Question: 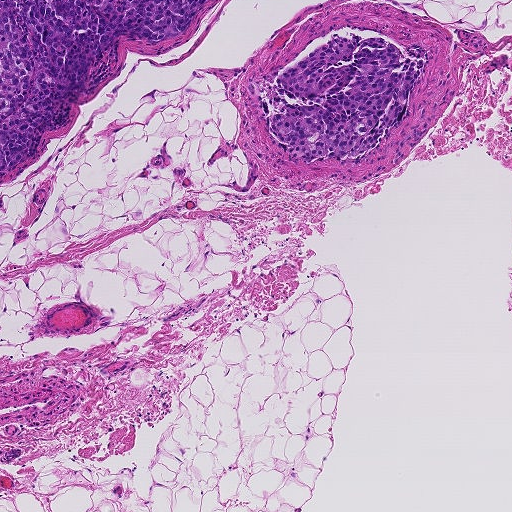
H&E-stained section of a sentinel lymph node (breast cancer), from a whole-slide image, viewed at about 5×: the field is about 0.93 mm across.
Roughly what share of this field is metastatic tumour?

Choices:
 (A) about 25% to 45%
 (B) about 5% or less
 (C) about 10% to 20%
 (D) about 50% or more
 (E) none: no tumour is outlined

Answer: (C) about 10% to 20%
About 10% of the field is tumour.
Two metastatic tumour regions, each outlined as a closed clockwise path in crop pixels (x, y), largest first: region 1: (0, 0), (13, 5), (15, 0), (208, 0), (179, 37), (157, 46), (124, 40), (117, 44), (85, 79), (87, 94), (70, 92), (57, 102), (19, 163), (0, 172); region 2: (339, 33), (349, 38), (358, 33), (365, 39), (381, 37), (420, 55), (427, 63), (398, 129), (359, 162), (288, 160), (270, 136), (266, 114), (274, 108), (274, 88), (284, 70).
Question: 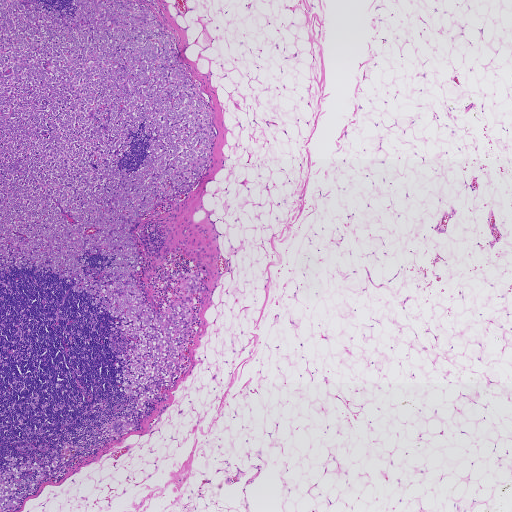
Lymph node section stained with H&E, from a whole-slide image of a breast-cancer sentinel node. Magnification about 2.5×, about 1.9 mm across the frame.
Roughly what share of this field is metastatic tumour?

Choices:
 (A) about 10% to 20%
 (B) about 25% to 45%
 (C) none: no tumour is outlined
 (D) about 50% or more
 (E) about 5% or less

Answer: (B) about 25% to 45%
Outlines of three tumour regions, largest first (closed clockwise paths, crop pixels): region 1: (0, 0), (141, 4), (173, 31), (215, 132), (193, 190), (130, 231), (153, 309), (163, 311), (184, 272), (202, 272), (183, 373), (134, 412), (116, 381), (116, 357), (133, 341), (119, 320), (71, 278), (1, 271); region 2: (5, 456), (23, 456), (23, 460), (18, 460), (16, 466), (23, 465), (26, 459), (30, 458), (34, 464), (40, 466), (47, 466), (55, 458), (57, 460), (57, 464), (46, 472), (36, 490), (23, 497), (16, 506), (0, 511), (0, 474), (8, 470), (9, 463), (12, 461), (5, 460); region 3: (116, 421), (128, 423), (128, 428), (120, 433), (114, 433), (108, 429), (110, 426).
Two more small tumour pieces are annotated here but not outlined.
About 25% of the field is tumour.
Question: 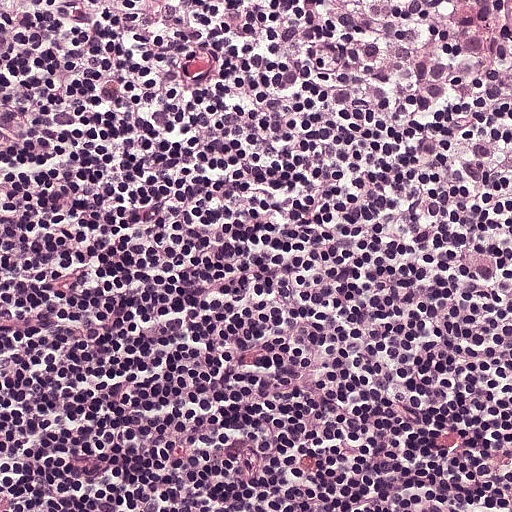
This is a crop of a whole-slide image: an H&E-stained breast-cancer sentinel lymph node section at roughly 20× magnification (the crop spans about 0.25 mm).
Roughly what share of this field is metastatic tumour?

Choices:
 (A) about 50% or more
 (B) about 5% or less
 (C) none: no tumour is outlined
 (D) about 10% to 20%
 (E) about 25% to 45%

Answer: (E) about 25% to 45%
About 25% of the field is tumour.
One metastatic tumour region; its boundary, reduced to 5 corners and listed clockwise: (0, 0), (511, 0), (511, 235), (191, 84), (2, 34).
Question: 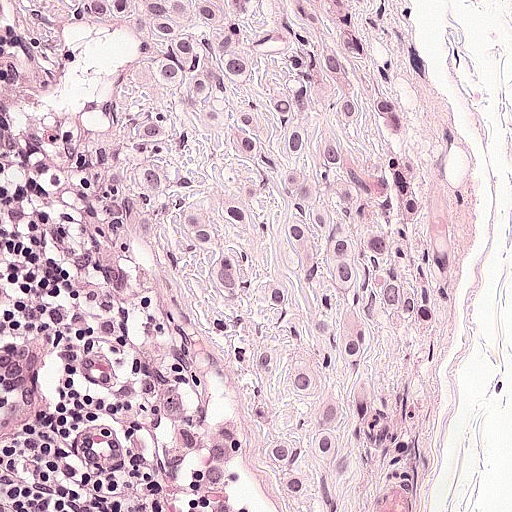
Lymph node section stained with H&E, from a whole-slide image of a breast-cancer sentinel node. Magnification about 20×, about 0.25 mm across the frame.
Roughly what share of this field is metastatic tumour?

Choices:
 (A) about 25% to 45%
 (B) about 5% or less
 (C) none: no tumour is outlined
 (D) about 50% or more
 (E) about 10% to 20%

Answer: (A) about 25% to 45%
About 45% of the field is tumour.
Metastatic tumour outline, simplified to 21 points and listed clockwise in crop pixels (x, y): (388, 0), (402, 124), (420, 189), (445, 224), (450, 268), (422, 339), (360, 338), (372, 442), (360, 511), (267, 511), (250, 481), (220, 496), (192, 484), (194, 444), (245, 414), (244, 352), (195, 260), (146, 222), (128, 189), (136, 48), (92, 4).